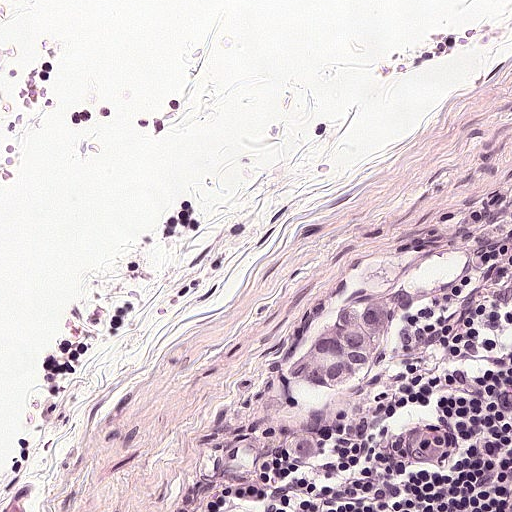
H&E-stained section of a sentinel lymph node (breast cancer), from a whole-slide image, viewed at about 20×: the field is about 0.25 mm across.
Metastatic tumour outline, simplified to 17 points and listed clockwise in crop pixels (x, y): (410, 284), (417, 288), (419, 299), (414, 314), (401, 319), (398, 332), (384, 349), (371, 354), (362, 368), (360, 377), (312, 394), (292, 394), (282, 388), (282, 369), (294, 349), (318, 334), (355, 294).
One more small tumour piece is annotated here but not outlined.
About 5% of this field is tumour.